Image:
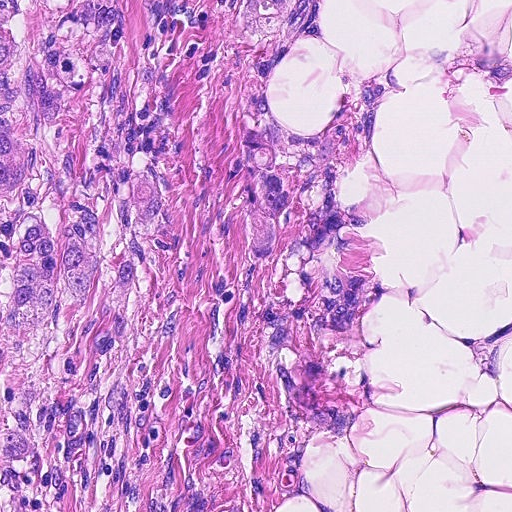
This is a crop of a whole-slide image: an H&E-stained breast-cancer sentinel lymph node section at roughly 20× magnification (the crop spans about 0.23 mm).
Question:
Is any metastatic breast cancer visible in this crop?
Answer:
Yes.
One metastatic tumour region; its boundary, reduced to 11 corners and listed clockwise: (0, 0), (329, 0), (285, 64), (246, 50), (220, 70), (138, 353), (105, 398), (39, 420), (5, 476), (14, 511), (0, 511).
About 30% of the image area is annotated as tumour.